Image:
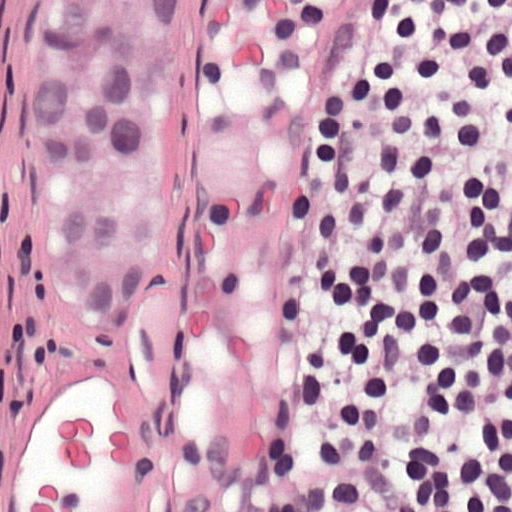
This is a crop of a whole-slide image: an H&E-stained breast-cancer sentinel lymph node section at roughly 40× magnification (the crop spans about 0.12 mm).
Question:
Where is the metastatic tumour in this field?
Answer:
Tumour region outline (a closed clockwise path, crop pixels): (207, 0), (205, 88), (160, 284), (100, 351), (47, 304), (24, 208), (24, 105), (39, 5).
The annotated tumour makes up about 20% of the crop.